A 1-mm field of an H&E-stained sentinel lymph node from a breast-cancer patient (whole-slide image), shown at about 5×.
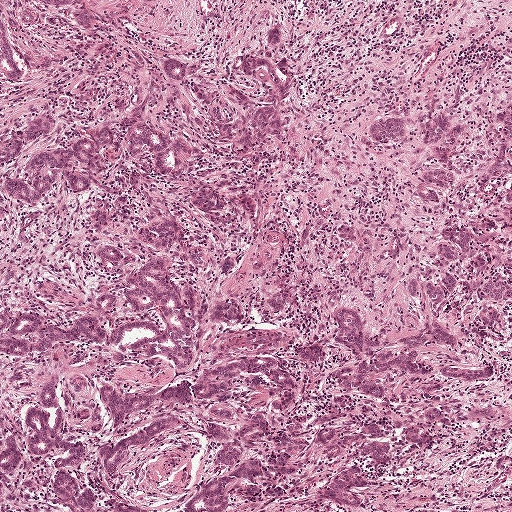
Metastatic tumour outline, simplified to 21 points and listed clockwise in crop pixels (x, y): (0, 0), (117, 0), (97, 50), (6, 111), (56, 114), (76, 139), (177, 51), (298, 27), (309, 72), (248, 286), (353, 306), (392, 343), (409, 330), (436, 224), (370, 123), (511, 110), (511, 373), (472, 432), (373, 493), (384, 510), (0, 511).
Tumour covers about 70% of the frame.